Image:
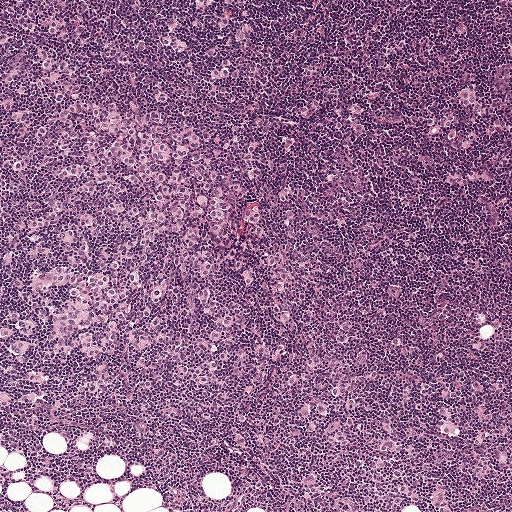
This is a crop of a whole-slide image: an H&E-stained breast-cancer sentinel lymph node section at roughly 5× magnification (the crop spans about 1 mm).
Question:
Where is the metastatic tumour in this field?
Answer:
Outlines of two tumour regions, largest first (closed clockwise paths, crop pixels): region 1: (41, 58), (63, 59), (100, 87), (161, 86), (183, 115), (258, 147), (287, 195), (286, 208), (266, 217), (300, 315), (347, 360), (335, 404), (297, 404), (254, 375), (201, 396), (72, 382), (39, 404), (0, 401), (0, 220), (11, 202), (15, 111); region 2: (0, 0), (60, 0), (25, 12), (0, 20).
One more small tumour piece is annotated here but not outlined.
The annotated tumour makes up about 35% of the crop.